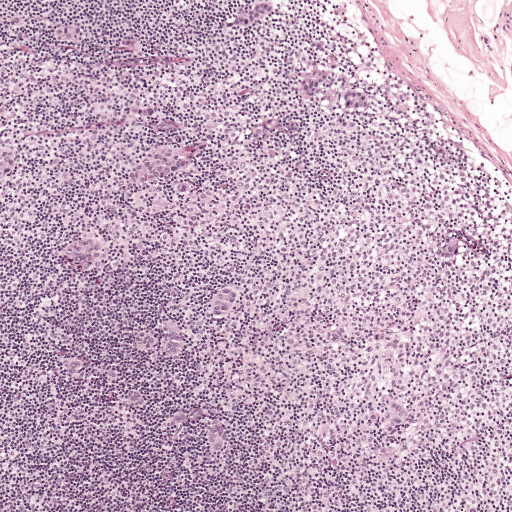
Lymph node section stained with H&E, from a whole-slide image of a breast-cancer sentinel node. Magnification about 5×, about 1 mm across the frame.
The eight largest tumour regions' boundaries, simplified and listed clockwise, largest first: region 1: (159, 143), (172, 143), (186, 147), (190, 146), (198, 151), (198, 162), (187, 170), (142, 187), (129, 187), (116, 183), (113, 172), (144, 146); region 2: (145, 327), (184, 333), (191, 344), (185, 356), (174, 362), (162, 362), (151, 360), (140, 354), (130, 345), (132, 331); region 3: (73, 233), (85, 234), (97, 237), (107, 244), (106, 257), (96, 266), (84, 270), (68, 269), (58, 264), (52, 250), (57, 238); region 4: (232, 279), (243, 283), (246, 295), (244, 306), (235, 319), (221, 325), (208, 324), (205, 311), (206, 297), (215, 286); region 5: (354, 87), (367, 90), (373, 94), (373, 105), (369, 116), (355, 119), (342, 117), (333, 110), (333, 96), (342, 88); region 6: (318, 70), (330, 71), (335, 76), (330, 88), (306, 101), (295, 100), (289, 88), (293, 76), (304, 71); region 7: (391, 400), (404, 405), (415, 414), (415, 425), (407, 435), (394, 439), (381, 434), (384, 412); region 8: (226, 422), (230, 442), (226, 457), (214, 459), (204, 450), (204, 436), (210, 423).
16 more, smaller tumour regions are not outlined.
About 5% of the image area is annotated as tumour.